Image:
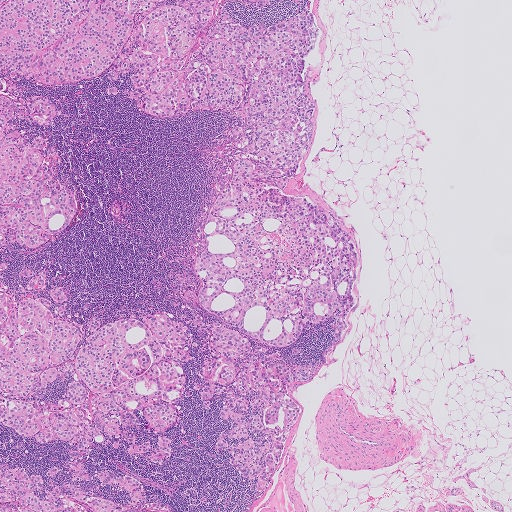
A 2.0-mm field of an H&E-stained sentinel lymph node from a breast-cancer patient (whole-slide image), shown at about 2.5×.
Question:
Where is the metastatic tumour in this field?
Answer:
Outlines of four tumour regions, largest first (closed clockwise paths, crop pixels): region 1: (0, 0), (276, 0), (225, 1), (245, 21), (311, 3), (306, 84), (319, 110), (290, 178), (354, 230), (361, 257), (338, 312), (301, 331), (314, 369), (288, 381), (297, 408), (264, 489), (211, 448), (213, 408), (180, 397), (219, 316), (187, 242), (228, 117), (140, 113), (102, 76), (20, 80), (15, 89), (43, 94), (61, 115), (25, 126), (60, 150), (75, 204), (43, 250), (1, 247); region 2: (0, 257), (8, 283), (35, 269), (61, 279), (68, 317), (80, 326), (89, 316), (147, 312), (189, 326), (194, 340), (170, 450), (160, 459), (119, 450), (91, 458), (144, 485), (149, 499), (136, 503), (99, 483), (58, 480), (47, 471), (71, 474), (67, 446), (0, 431); region 3: (0, 460), (17, 461), (30, 466), (53, 483), (82, 486), (146, 511), (0, 511); region 4: (116, 200), (119, 204), (120, 209), (119, 218), (116, 218), (113, 216), (109, 211), (110, 204), (112, 201).
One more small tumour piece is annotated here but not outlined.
About 45% of the image area is annotated as tumour.